A 0.23-mm field of an H&E-stained sentinel lymph node from a breast-cancer patient (whole-slide image), shown at about 20×.
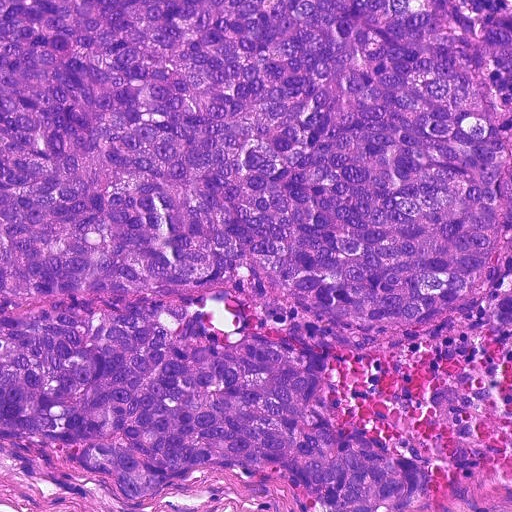
Two metastatic tumour regions, each outlined as a closed clockwise path in crop pixels (x, y), largest first: region 1: (0, 0), (459, 0), (464, 13), (487, 19), (511, 9), (511, 75), (492, 102), (511, 144), (511, 242), (470, 302), (404, 328), (334, 312), (239, 257), (178, 290), (6, 293); region 2: (180, 302), (286, 348), (318, 383), (334, 427), (356, 428), (419, 462), (423, 486), (404, 511), (325, 511), (234, 464), (120, 502), (82, 469), (82, 444), (0, 440), (0, 315).
Tumour covers about 80% of the frame.